This is a crop of a whole-slide image: an H&E-stained breast-cancer sentinel lymph node section at roughly 5× magnification (the crop spans about 1 mm).
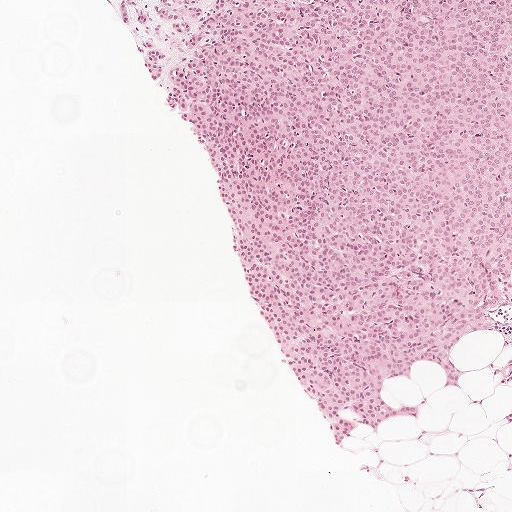
Metastatic tumour outline, simplified to 18 points and listed clockwise in crop pixels (x, y): (511, 0), (511, 380), (488, 379), (507, 366), (510, 339), (465, 330), (453, 353), (468, 373), (451, 391), (428, 359), (390, 380), (406, 408), (429, 412), (337, 437), (253, 297), (207, 146), (164, 104), (112, 1).
The annotated tumour makes up about 45% of the crop.